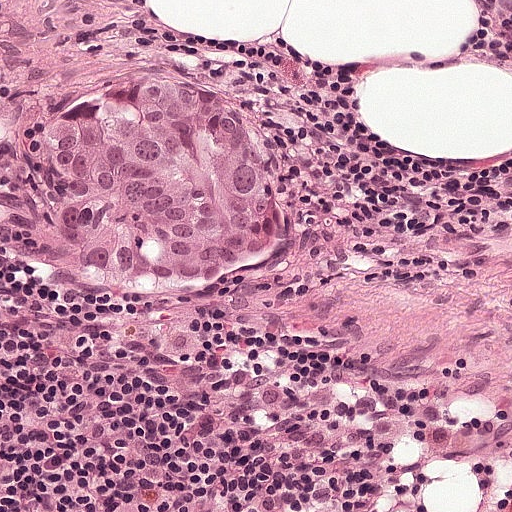
This is a crop of a whole-slide image: an H&E-stained breast-cancer sentinel lymph node section at roughly 20× magnification (the crop spans about 0.25 mm).
Metastatic tumour outline, simplified to 12 points and listed clockwise in crop pixels (x, y): (174, 84), (238, 116), (270, 173), (278, 216), (268, 280), (244, 304), (81, 299), (46, 258), (0, 233), (0, 158), (20, 134), (84, 97).
About 20% of this field is tumour.